Question: 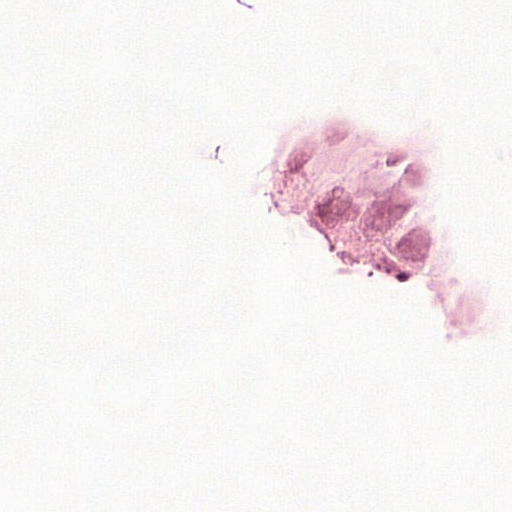
About what magnification does this crop show?

Choices:
 (A) about 2.5×
 (B) about 10×
 (C) about 40×
 (D) about 5×
 (E) about 20×

Answer: (C) about 40×
H&E-stained section of a sentinel lymph node (breast cancer), from a whole-slide image, viewed at about 40×: the field is about 0.12 mm across.
This field holds annotated metastatic tumour.
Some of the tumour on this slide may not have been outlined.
The outlined metastatic tumour's edge, as a closed clockwise path of 13 points: (370, 105), (396, 112), (436, 146), (447, 187), (476, 220), (476, 298), (458, 330), (414, 330), (377, 320), (296, 275), (229, 224), (236, 172), (318, 116).
About 15% of the image area is annotated as tumour.